Image:
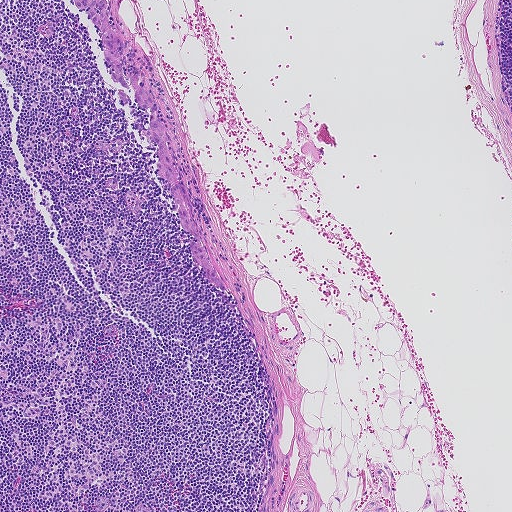
This is a crop of a whole-slide image: an H&E-stained breast-cancer sentinel lymph node section at roughly 5× magnification (the crop spans about 0.93 mm).
Question:
Is there metastatic carcinoma in this field?
Answer:
Yes.
Metastatic tumour outline, simplified to 37 points and listed clockwise in crop pixels (x, y): (69, 0), (107, 0), (108, 24), (122, 34), (124, 42), (121, 68), (146, 80), (156, 94), (157, 119), (165, 122), (175, 158), (173, 166), (177, 182), (182, 183), (200, 240), (229, 291), (226, 293), (212, 284), (204, 270), (192, 259), (188, 243), (196, 242), (183, 231), (170, 185), (156, 171), (156, 146), (142, 136), (141, 130), (148, 129), (148, 113), (134, 103), (130, 87), (129, 90), (109, 75), (100, 34), (86, 12), (72, 5).
Under 5% of the image area is annotated as tumour.